This is a crop of a whole-slide image: an H&E-stained breast-cancer sentinel lymph node section at roughly 40× magnification (the crop spans about 0.12 mm).
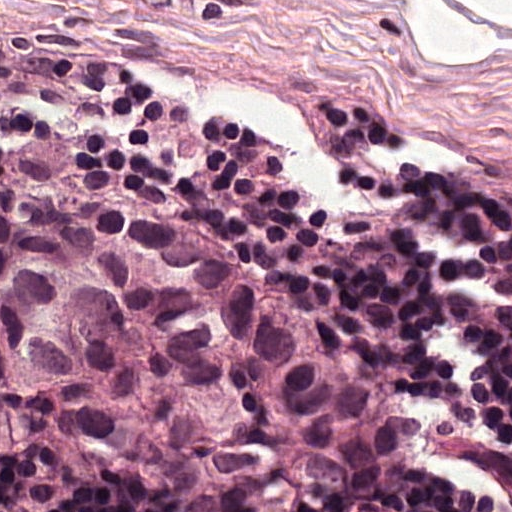
Metastatic tumour outline, simplified to 13 points and listed clockwise in crop pixels (x, y): (115, 184), (168, 189), (292, 258), (365, 334), (430, 439), (410, 489), (369, 511), (200, 511), (157, 455), (15, 342), (0, 275), (5, 237), (28, 205).
Tumour covers about 35% of the frame.